Question: 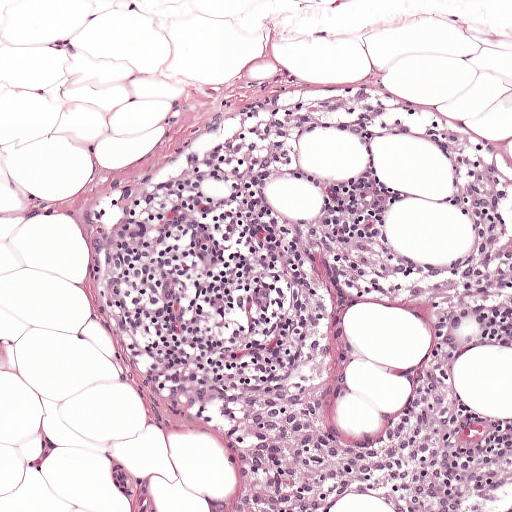
At roughly what magnification is this field shown?

Choices:
 (A) about 40×
 (B) about 2.5×
 (C) about 20×
 (D) about 10×
 (E) about 5×

Answer: (D) about 10×
A 0.5-mm field of an H&E-stained sentinel lymph node from a breast-cancer patient (whole-slide image), shown at about 10×.